Image:
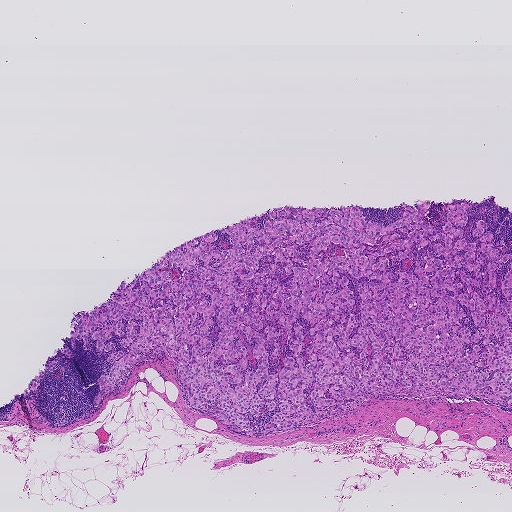
H&E-stained section of a sentinel lymph node (breast cancer), from a whole-slide image, viewed at about 2.5×: the field is about 1.9 mm across.
Question:
Is any metastatic breast cancer visible in this crop?
Answer:
Yes.
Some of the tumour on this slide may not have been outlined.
Boundaries of two metastatic tumour regions, simplified and listed clockwise, largest first: region 1: (430, 200), (427, 226), (467, 203), (466, 243), (480, 219), (511, 255), (511, 407), (379, 394), (286, 431), (279, 404), (240, 414), (251, 435), (163, 351), (94, 406), (127, 336), (59, 353), (186, 241), (225, 255), (220, 228), (287, 205), (385, 226); region 2: (54, 360), (56, 363), (53, 369), (50, 371), (46, 372), (44, 375), (44, 376), (40, 378), (39, 384), (37, 387), (37, 390), (33, 391), (30, 390), (34, 383), (36, 380), (31, 380), (34, 376), (38, 375), (39, 374), (38, 372), (41, 370), (43, 371), (44, 368), (44, 364), (46, 361).
About 25% of the image area is annotated as tumour.